Question: 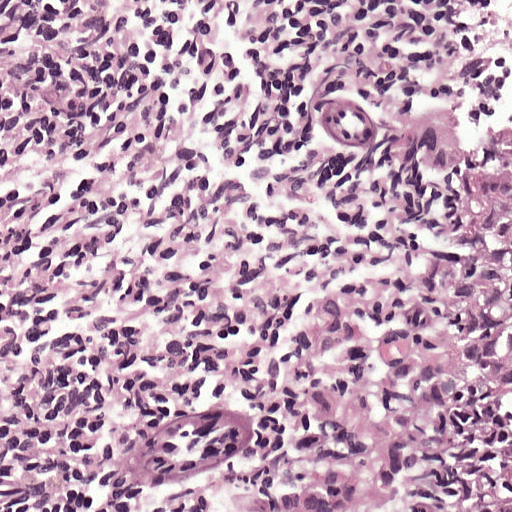
Lymph node section stained with H&E, from a whole-slide image of a breast-cancer sentinel node. Magnification about 20×, about 0.25 mm across the frame.
About how much of this crop is taken up by metastatic carcinoma?

Choices:
 (A) none: no tumour is outlined
 (B) about 50% or more
 (C) about 5% or less
 (D) about 10% to 20%
 (E) about 25% to 45%

Answer: (E) about 25% to 45%
About 25% of the field is tumour.
Metastatic tumour outline, simplified to 8 points and listed clockwise in crop pixels (x, y): (511, 82), (511, 511), (254, 511), (257, 464), (293, 374), (300, 312), (448, 252), (365, 141).